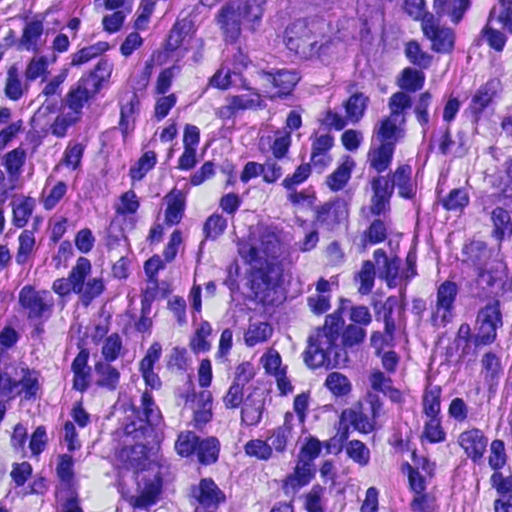
A 0.12-mm field of an H&E-stained sentinel lymph node from a breast-cancer patient (whole-slide image), shown at about 40×.
The outlined metastatic tumour's edge, as a closed clockwise path of 5 points: (511, 308), (511, 473), (495, 441), (492, 382), (498, 320).
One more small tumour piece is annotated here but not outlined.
The annotated tumour makes up under 5% of the crop.